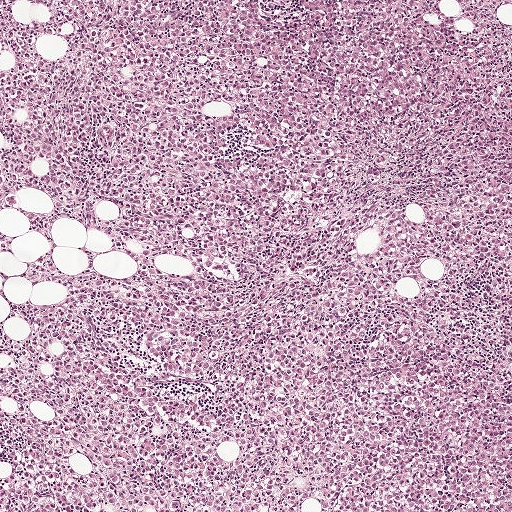
H&E-stained section of a sentinel lymph node (breast cancer), from a whole-slide image, viewed at about 5×: the field is about 1 mm across.
Metastatic tumour is annotated in this field.
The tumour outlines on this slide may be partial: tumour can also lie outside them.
Boundaries of three metastatic tumour regions, simplified and listed clockwise, largest first: region 1: (417, 0), (450, 40), (453, 133), (428, 160), (270, 231), (178, 252), (144, 245), (113, 204), (63, 198), (36, 141), (41, 101), (89, 1); region 2: (426, 329), (450, 361), (511, 401), (511, 493), (495, 511), (102, 511), (64, 413), (67, 358), (90, 352), (192, 401), (228, 398), (276, 370); region 3: (44, 496), (50, 499), (53, 499), (64, 503), (74, 511), (0, 511), (0, 507), (12, 506), (33, 499), (34, 498).
About 55% of the image area is annotated as tumour.